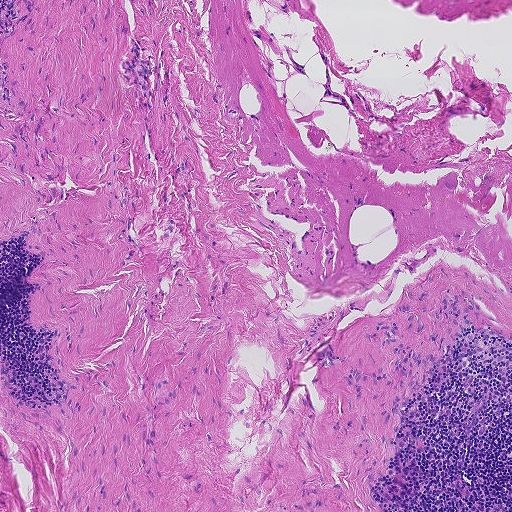
Lymph node section stained with H&E, from a whole-slide image of a breast-cancer sentinel node. Magnification about 5×, about 0.93 mm across the frame.
Question: Does this lymph node field contain metastatic tumour?
Answer: No. No metastatic tumour is outlined in this field.